Lymph node section stained with H&E, from a whole-slide image of a breast-cancer sentinel node. Magnification about 2.5×, about 2.0 mm across the frame.
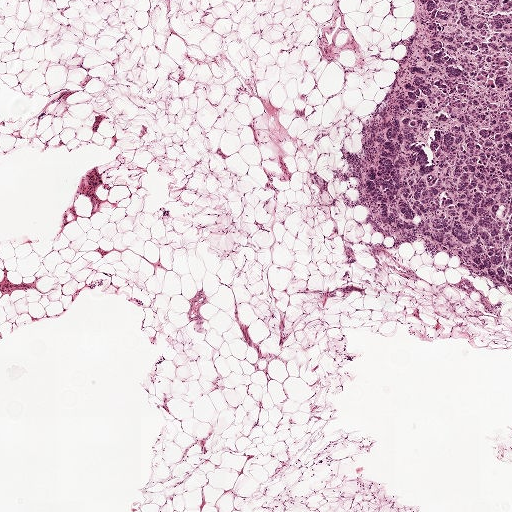
Two metastatic tumour regions, each outlined as a closed clockwise path in crop pixels (x, y), largest first: region 1: (420, 0), (511, 0), (511, 294), (471, 276), (458, 256), (427, 256), (423, 238), (398, 242), (377, 231), (369, 210), (355, 205), (358, 182), (344, 175), (372, 113), (420, 63), (427, 39); region 2: (311, 175), (321, 177), (323, 179), (324, 179), (325, 180), (328, 182), (328, 187), (325, 192), (324, 198), (322, 200), (320, 200), (318, 189), (316, 184), (310, 180), (310, 176).
The annotated tumour makes up about 15% of the crop.